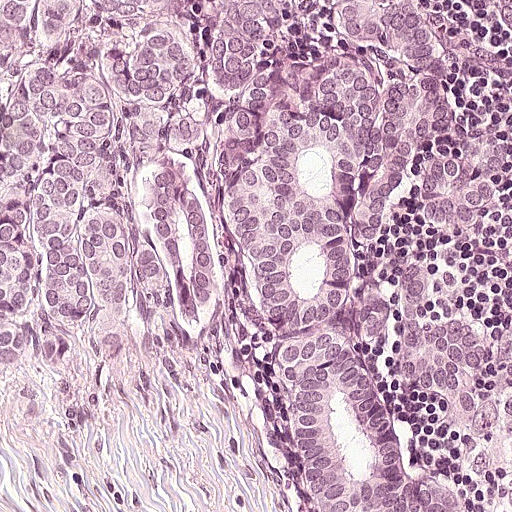
This is a crop of a whole-slide image: an H&E-stained breast-cancer sentinel lymph node section at roughly 20× magnification (the crop spans about 0.25 mm).
Boundaries of two metastatic tumour regions, simplified and listed clockwise, largest first: region 1: (0, 0), (457, 0), (464, 120), (504, 145), (504, 220), (468, 247), (414, 245), (412, 268), (418, 292), (481, 334), (494, 373), (452, 401), (388, 382), (409, 449), (457, 478), (472, 511), (294, 511), (272, 392), (235, 308), (170, 347), (72, 349), (52, 368), (2, 351); region 2: (511, 385), (511, 472), (498, 464), (487, 472), (480, 472), (470, 466), (472, 450), (475, 442), (472, 428), (470, 428), (470, 418), (478, 404), (487, 396).
The annotated tumour makes up about 75% of the crop.